Question: 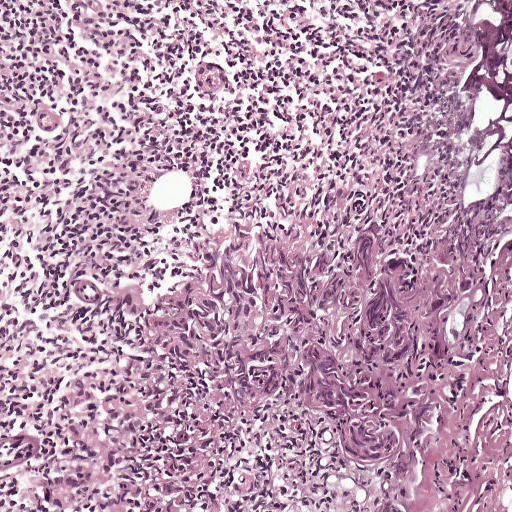
Which magnification is this H&E lymph node field most likely shown at?

Choices:
 (A) about 20×
 (B) about 2.5×
 (C) about 5×
 (D) about 10×
 (E) about 40×

Answer: (D) about 10×
H&E-stained section of a sentinel lymph node (breast cancer), from a whole-slide image, viewed at about 10×: the field is about 0.5 mm across.
The outlined metastatic tumour's edge, as a closed clockwise path of 15 points: (370, 204), (486, 268), (487, 328), (409, 511), (366, 511), (378, 475), (281, 400), (224, 436), (204, 511), (41, 511), (64, 386), (138, 356), (96, 300), (189, 263), (274, 210).
Tumour covers about 35% of the frame.